Question: 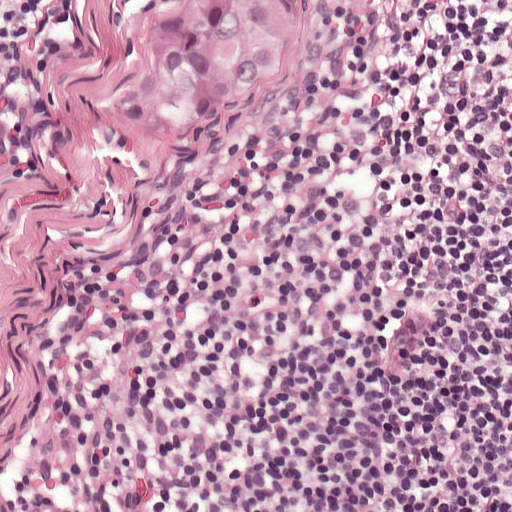
Lymph node section stained with H&E, from a whole-slide image of a breast-cancer sentinel node. Magnification about 20×, about 0.25 mm across the frame.
Estimate the proportion of this field that is metastatic tumour.

Choices:
 (A) about 50% or more
 (B) about 25% to 45%
 (C) none: no tumour is outlined
 (D) about 5% or less
 (E) about 10% to 20%

Answer: (D) about 5% or less
About 5% of the field is tumour.
Tumour region outline (a closed clockwise path, crop pixels): (183, 0), (306, 0), (304, 56), (270, 97), (192, 138), (152, 138), (111, 105), (126, 66), (150, 37), (162, 10).